Question: 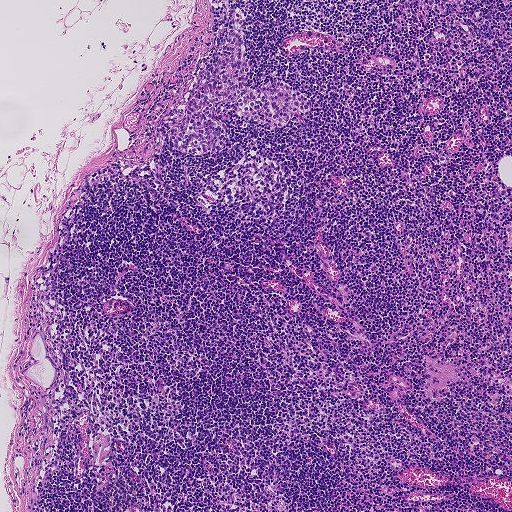
H&E-stained section of a sentinel lymph node (breast cancer), from a whole-slide image, viewed at about 5×: the field is about 0.93 mm across.
Roughly what share of this field is metastatic tumour?

Choices:
 (A) about 50% or more
 (B) none: no tumour is outlined
 (C) about 10% to 20%
 (D) about 5% or less
 (E) about 25% to 45%

Answer: (D) about 5% or less
About 5% of the field is tumour.
Metastatic tumour outline, simplified to 22 points and listed clockwise in crop pixels (x, y): (237, 7), (245, 17), (246, 84), (253, 90), (281, 80), (308, 94), (311, 107), (274, 130), (251, 119), (239, 127), (233, 114), (216, 155), (180, 153), (172, 143), (172, 124), (185, 113), (193, 74), (204, 64), (216, 72), (217, 51), (229, 56), (223, 47).